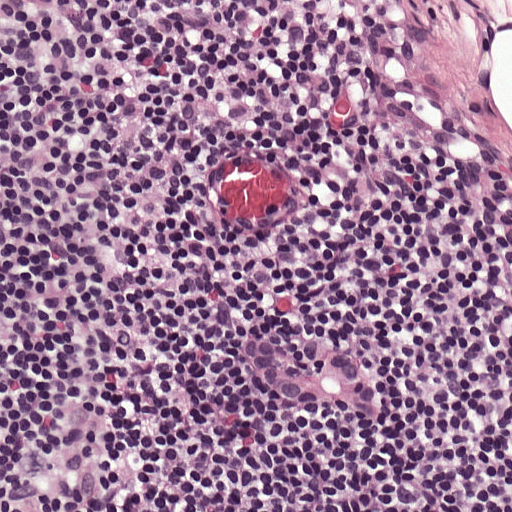
This is a crop of a whole-slide image: an H&E-stained breast-cancer sentinel lymph node section at roughly 20× magnification (the crop spans about 0.25 mm).
The outlined metastatic tumour's edge, as a closed clockwise path of 13 points: (252, 332), (304, 332), (344, 344), (383, 370), (391, 386), (392, 406), (386, 426), (367, 431), (330, 418), (312, 418), (294, 409), (238, 360), (237, 340).
Tumour covers about 5% of the frame.